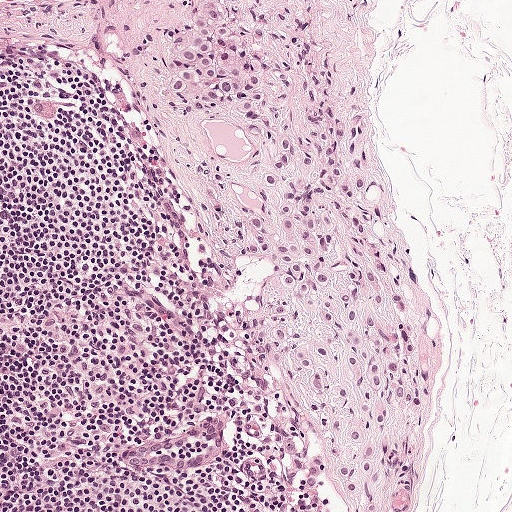
A 0.5-mm field of an H&E-stained sentinel lymph node from a breast-cancer patient (whole-slide image), shown at about 10×.
Metastatic tumour outline, simplified to 24 points and listed clockwise in crop pixels (x, y): (202, 1), (250, 22), (286, 76), (340, 86), (362, 114), (366, 192), (398, 235), (429, 367), (415, 414), (384, 416), (382, 511), (341, 511), (334, 488), (300, 487), (301, 467), (326, 452), (326, 421), (270, 344), (272, 269), (238, 223), (258, 195), (258, 147), (158, 98), (168, 38).
About 20% of this field is tumour.